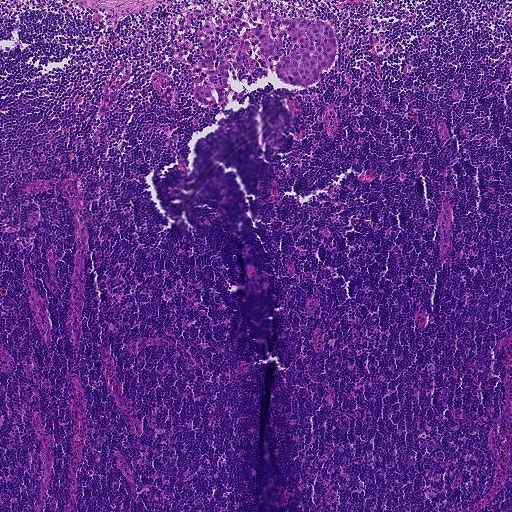
Lymph node section stained with H&E, from a whole-slide image of a breast-cancer sentinel node. Magnification about 5×, about 0.93 mm across the frame.
The outlined metastatic tumour's edge, as a closed clockwise path of 23 points: (266, 11), (274, 21), (331, 24), (334, 59), (318, 81), (307, 88), (276, 78), (271, 69), (228, 70), (233, 90), (245, 91), (240, 102), (216, 107), (198, 102), (193, 91), (204, 51), (201, 39), (211, 43), (215, 68), (241, 35), (232, 20), (262, 20), (260, 12).
About 5% of this field is tumour.